Image:
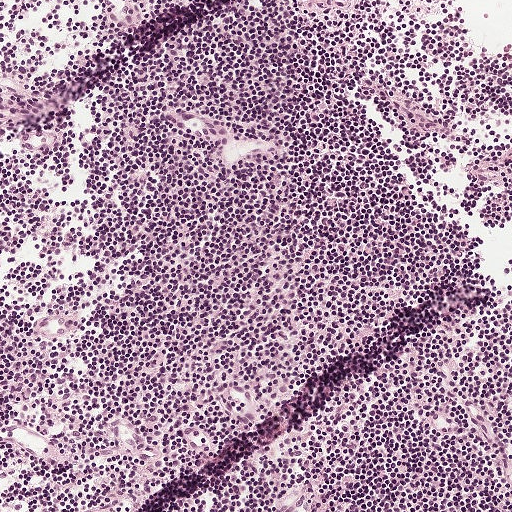
Lymph node section stained with H&E, from a whole-slide image of a breast-cancer sentinel node. Magnification about 10×, about 0.5 mm across the frame.
Question:
Is there metastatic carcinoma in this field?
Answer:
No. No metastatic tumour is outlined in this field.